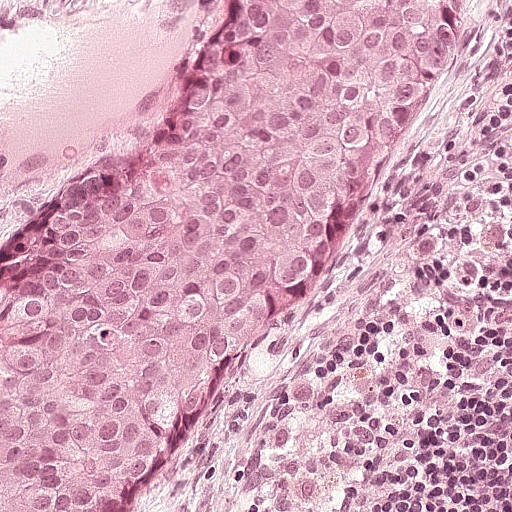
Lymph node section stained with H&E, from a whole-slide image of a breast-cancer sentinel node. Magnification about 20×, about 0.25 mm across the frame.
One metastatic tumour region; its boundary, reduced to 13 corners and listed clockwise: (491, 0), (464, 84), (418, 165), (306, 258), (256, 364), (168, 457), (135, 511), (0, 511), (0, 292), (54, 190), (180, 102), (214, 28), (242, 1).
Tumour covers about 50% of the frame.